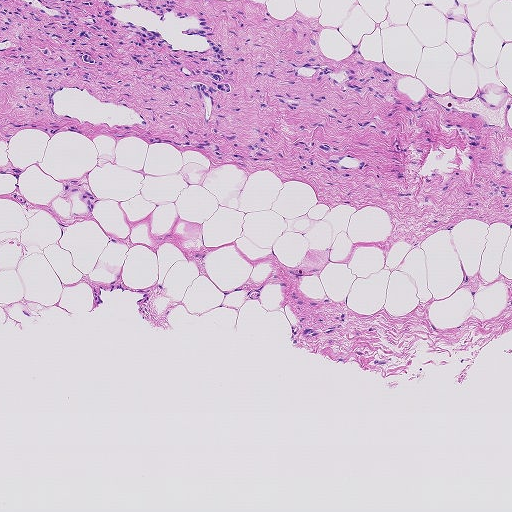
This is a crop of a whole-slide image: an H&E-stained breast-cancer sentinel lymph node section at roughly 5× magnification (the crop spans about 0.93 mm).
Metastatic tumour outline, simplified to 9 points and listed clockwise in crop pixels (x, y): (0, 0), (140, 0), (157, 7), (177, 3), (205, 13), (234, 88), (229, 96), (176, 96), (3, 74).
About 5% of this field is tumour.